Question: 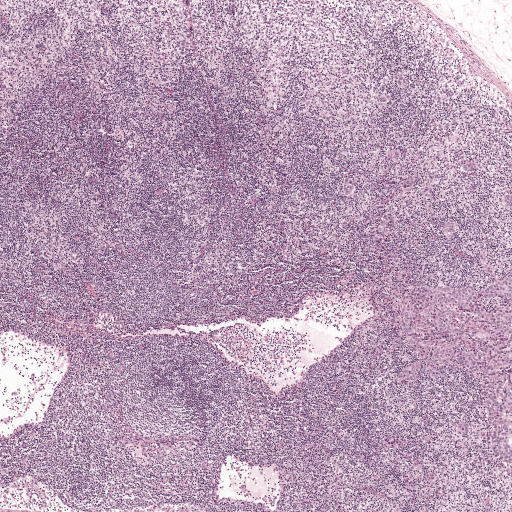
Which magnification is this H&E lymph node field most likely shown at?

Choices:
 (A) about 40×
 (B) about 2.5×
 (C) about 20×
 (D) about 10×
 (E) about 5×

Answer: (B) about 2.5×
A 2.0-mm field of an H&E-stained sentinel lymph node from a breast-cancer patient (whole-slide image), shown at about 2.5×.
Outlines of the eight largest metastatic tumour regions, each a closed clockwise path in crop pixels (x, y), largest first: region 1: (479, 247), (501, 273), (511, 269), (511, 480), (488, 449), (485, 424), (464, 434), (455, 428), (464, 417), (474, 426), (484, 421), (484, 409), (472, 405), (478, 378), (447, 366), (434, 383), (422, 361), (423, 379), (401, 387), (395, 383), (398, 371), (418, 354), (401, 340), (395, 350), (383, 348), (355, 361), (391, 338), (391, 326), (385, 327), (353, 345), (357, 335), (396, 316), (385, 309), (385, 291), (418, 279), (484, 284); region 2: (385, 434), (391, 434), (403, 437), (407, 443), (404, 448), (405, 455), (411, 457), (416, 456), (422, 457), (425, 462), (425, 471), (436, 471), (438, 474), (438, 483), (436, 488), (424, 487), (425, 500), (428, 506), (433, 511), (416, 511), (425, 507), (422, 485), (406, 491), (401, 487), (398, 482), (400, 476), (406, 475), (416, 483), (422, 484), (423, 472), (411, 469), (410, 463), (407, 458), (402, 454), (383, 448), (378, 443), (380, 437); region 3: (393, 214), (395, 219), (393, 232), (387, 235), (384, 247), (378, 250), (371, 241), (373, 228), (381, 218); region 4: (451, 86), (456, 91), (456, 98), (452, 102), (441, 108), (435, 108), (431, 96), (434, 90); region 5: (404, 70), (412, 77), (411, 89), (405, 94), (399, 93), (392, 83), (393, 75), (398, 71); region 6: (181, 37), (191, 40), (192, 46), (190, 58), (185, 61), (178, 58), (173, 46), (175, 39); region 7: (391, 91), (395, 101), (393, 107), (389, 111), (382, 113), (377, 112), (374, 106), (375, 101), (378, 95), (383, 92); region 8: (450, 218), (459, 225), (459, 232), (457, 238), (453, 241), (443, 237), (439, 232), (440, 226).
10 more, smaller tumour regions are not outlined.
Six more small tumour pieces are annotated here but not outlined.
About 10% of the image area is annotated as tumour.